Image:
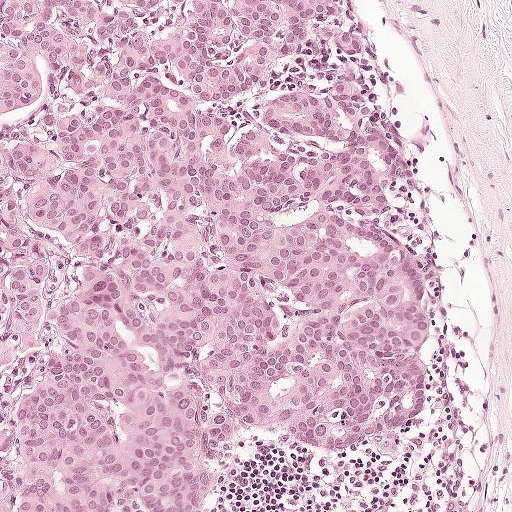
Lymph node section stained with H&E, from a whole-slide image of a breast-cancer sentinel node. Magnification about 10×, about 0.5 mm across the frame.
Question:
Outline the metastatic carcinoma in this image, as closed paths of (x, y) pixel coordinates.
Answer:
Tumour region outline (a closed clockwise path, crop pixels): (0, 0), (351, 0), (360, 19), (367, 98), (420, 176), (389, 202), (396, 220), (384, 224), (434, 302), (425, 422), (398, 466), (236, 436), (206, 511), (0, 511).
Tumour covers about 75% of the frame.